Image:
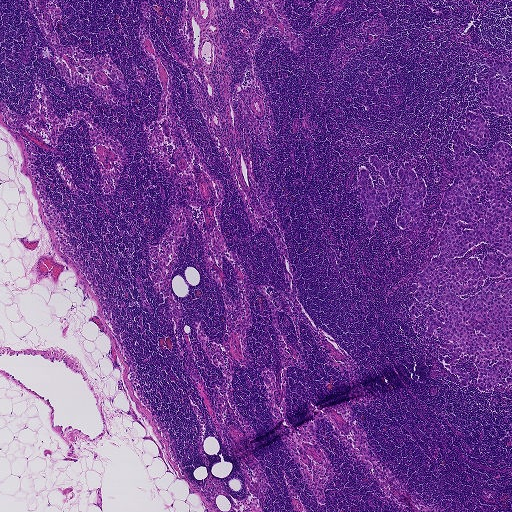
A 1.9-mm field of an H&E-stained sentinel lymph node from a breast-cancer patient (whole-slide image), shown at about 2.5×.
Question:
Outline the metastatic carcinoma in this image, as closed paths of (x, y) pixel coordinates.
Answer:
Outlines of four tumour regions, largest first (closed clockwise paths, crop pixels): region 1: (468, 109), (480, 113), (488, 140), (464, 139), (464, 155), (488, 167), (495, 144), (510, 145), (511, 385), (503, 377), (480, 389), (477, 356), (453, 362), (472, 379), (461, 386), (443, 360), (441, 330), (423, 334), (434, 299), (418, 318), (410, 308), (415, 274), (439, 253), (453, 131); region 2: (376, 154), (382, 161), (383, 166), (385, 164), (388, 164), (388, 170), (394, 182), (394, 194), (385, 207), (380, 201), (381, 207), (384, 208), (379, 212), (379, 218), (371, 230), (363, 213), (364, 204), (360, 195), (361, 186), (352, 185), (353, 182), (359, 178), (359, 169), (363, 165), (369, 172), (377, 194), (384, 186), (383, 179), (370, 158), (370, 156); region 3: (406, 163), (418, 180), (424, 181), (426, 188), (422, 209), (427, 217), (424, 231), (410, 226), (404, 230), (395, 221), (396, 218), (401, 217), (402, 212), (408, 213), (406, 208), (400, 208), (402, 193), (397, 171); region 4: (490, 59), (511, 61), (511, 118), (509, 116), (496, 114), (494, 107), (481, 105), (481, 101), (488, 91), (489, 74), (487, 61).
About 10% of this field is tumour.